This is a crop of a whole-slide image: an H&E-stained breast-cancer sentinel lymph node section at roughly 10× magnification (the crop spans about 0.5 mm).
Question: 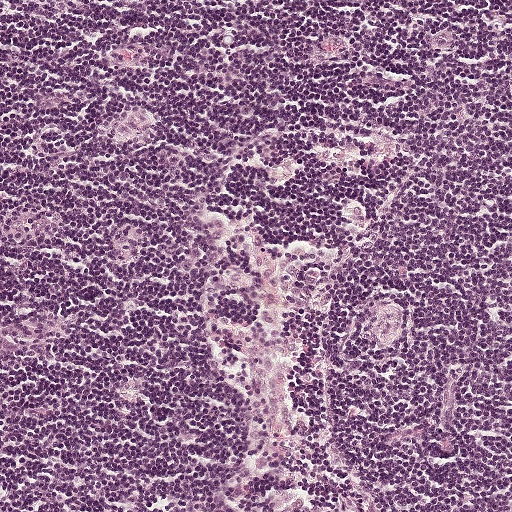
What fraction of the image area is metastatic tumour?

Choices:
 (A) about 10% to 20%
 (B) none: no tumour is outlined
 (C) about 5% or less
 (D) about 25% to 45%
 (E) about 50% or more

Answer: (B) none: no tumour is outlined
No metastatic tumour is outlined in this field.